Lymph node section stained with H&E, from a whole-slide image of a breast-cancer sentinel node. Magnification about 5×, about 1 mm across the frame.
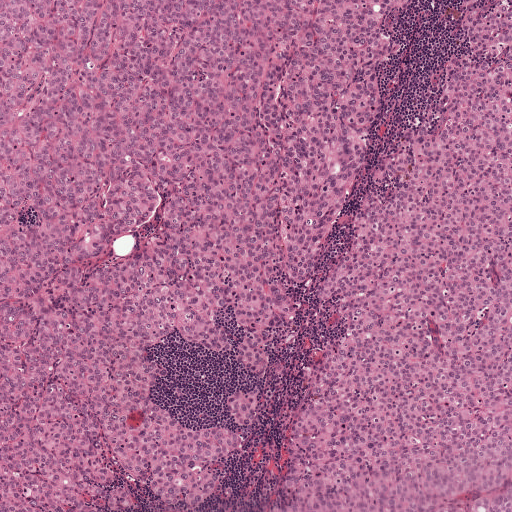
Two metastatic tumour regions, each outlined as a closed clockwise path in crop pixels (x, y), largest first: region 1: (0, 0), (421, 0), (396, 35), (402, 59), (383, 75), (361, 182), (302, 293), (290, 341), (261, 379), (253, 424), (226, 415), (244, 366), (167, 342), (162, 353), (170, 376), (156, 398), (245, 438), (236, 491), (170, 510), (151, 494), (145, 511), (0, 511); region 2: (511, 0), (511, 511), (264, 511), (300, 392), (334, 341), (336, 319), (316, 300), (324, 278), (351, 242), (379, 154), (426, 105), (461, 19).
About 90% of the image area is annotated as tumour.